Question: 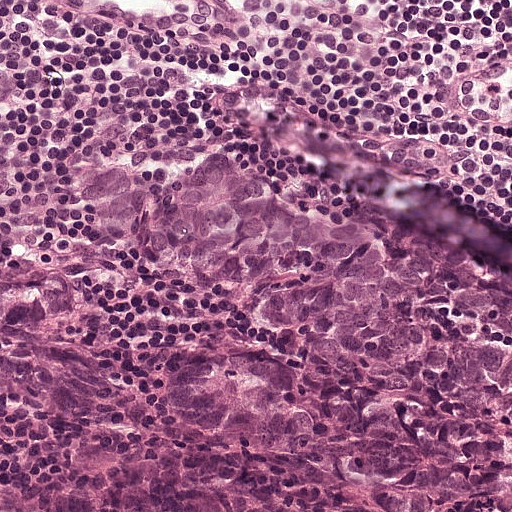
Lymph node section stained with H&E, from a whole-slide image of a breast-cancer sentinel node. Magnification about 20×, about 0.25 mm across the frame.
Estimate the proportion of this field that is metastatic tumour.

Choices:
 (A) none: no tumour is outlined
 (B) about 5% or less
 (C) about 50% or more
 (D) about 25% to 45%
 (E) about 10% to 20%

Answer: (D) about 25% to 45%
About 40% of the field is tumour.
Outlines of four tumour regions, largest first (closed clockwise paths, crop pixels): region 1: (124, 152), (172, 171), (218, 155), (297, 200), (370, 212), (511, 274), (511, 431), (422, 412), (361, 378), (256, 342), (204, 298), (104, 248), (79, 192), (92, 164); region 2: (181, 357), (254, 359), (306, 378), (396, 428), (432, 430), (511, 462), (511, 511), (365, 511), (308, 488), (236, 473), (163, 406), (157, 381), (164, 366); region 3: (0, 228), (22, 248), (36, 264), (36, 268), (44, 275), (60, 296), (67, 312), (58, 336), (49, 340), (0, 339); region 4: (8, 67), (10, 70), (16, 70), (16, 72), (18, 74), (19, 92), (17, 94), (16, 98), (0, 105), (0, 68).